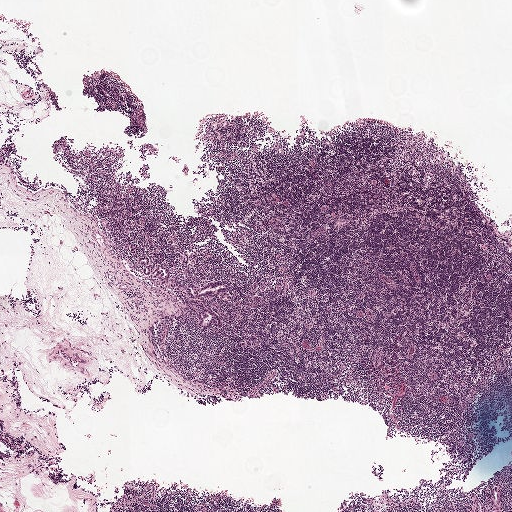
This is a crop of a whole-slide image: an H&E-stained breast-cancer sentinel lymph node section at roughly 2.5× magnification (the crop spans about 2.0 mm).
Four metastatic tumour regions, each outlined as a closed clockwise path in crop pixels (x, y), largest first: region 1: (137, 257), (147, 257), (147, 263), (151, 267), (166, 266), (169, 275), (174, 276), (181, 281), (195, 281), (198, 284), (219, 280), (228, 283), (229, 285), (229, 289), (218, 296), (197, 301), (200, 301), (217, 313), (221, 322), (219, 324), (210, 324), (206, 326), (195, 325), (194, 316), (186, 306), (184, 297), (175, 289), (163, 290), (159, 287), (159, 280), (156, 277), (151, 274), (142, 273), (140, 266), (136, 263); region 2: (248, 334), (249, 335), (250, 334), (258, 337), (259, 341), (258, 345), (246, 345), (241, 345), (237, 344), (238, 342), (245, 340); region 3: (123, 241), (130, 241), (134, 244), (135, 246), (134, 252), (133, 252), (130, 252), (126, 251), (121, 248), (120, 246), (121, 243); region 4: (209, 300), (215, 302), (218, 306), (222, 310), (223, 313), (223, 316), (222, 316), (219, 314), (215, 310), (213, 307), (208, 303).
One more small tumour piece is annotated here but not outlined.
Under 5% of this field is tumour.